Image:
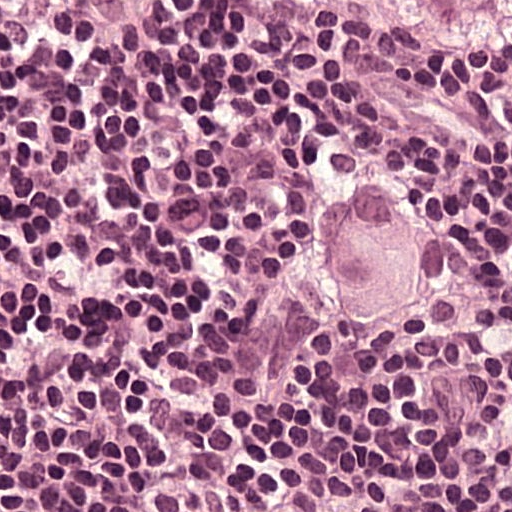
This is a crop of a whole-slide image: an H&E-stained breast-cancer sentinel lymph node section at roughly 40× magnification (the crop spans about 0.12 mm).
Question:
Show where the tumour is in this image.
Answer:
Boundaries of two metastatic tumour regions, simplified and listed clockwise, largest first: region 1: (325, 144), (402, 151), (411, 167), (425, 176), (442, 215), (441, 247), (422, 281), (397, 303), (375, 307), (375, 303), (343, 294), (302, 269), (288, 206), (288, 169); region 2: (361, 0), (511, 0), (511, 15), (504, 17), (495, 24), (481, 27), (459, 27), (427, 19), (418, 10), (418, 5), (395, 5), (393, 3), (377, 1).
The annotated tumour makes up about 10% of the crop.